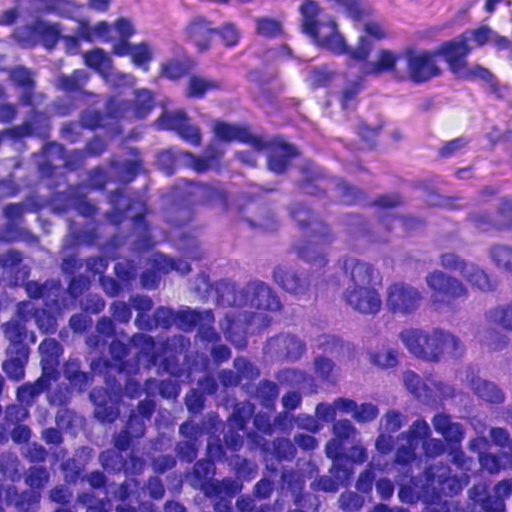
H&E-stained section of a sentinel lymph node (breast cancer), from a whole-slide image, viewed at about 40×: the field is about 0.12 mm across.
Tumour region outline (a closed clockwise path, crop pixels): (172, 175), (511, 228), (511, 442), (293, 397), (238, 359), (141, 185).
About 25% of this field is tumour.